Question: 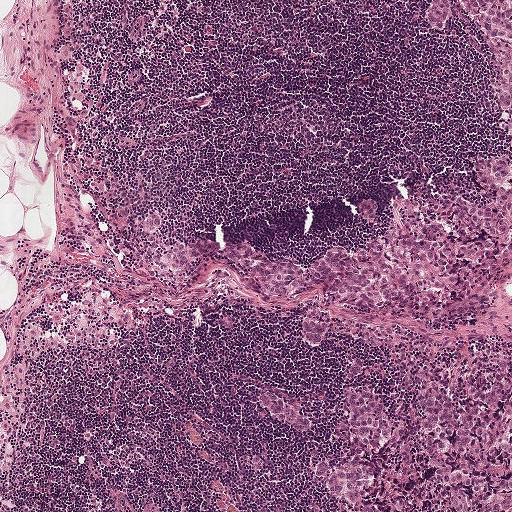
H&E-stained section of a sentinel lymph node (breast cancer), from a whole-slide image, viewed at about 5×: the field is about 1 mm across.
Estimate the proportion of this field that is metastatic tumour.

Choices:
 (A) about 50% or more
 (B) about 5% or less
 (C) about 25% to 45%
 (D) about 10% to 20%
 (E) none: no tumour is outlined

Answer: (C) about 25% to 45%
About 25% of the field is tumour.
Outlines of three tumour regions, largest first (closed clockwise paths, crop pixels): region 1: (438, 0), (511, 0), (511, 255), (468, 303), (427, 306), (390, 331), (329, 322), (312, 346), (304, 321), (327, 321), (219, 280), (174, 285), (166, 262), (197, 242), (332, 253), (356, 233), (365, 195), (467, 176), (479, 157), (471, 86), (429, 45), (424, 19); region 2: (392, 344), (454, 344), (511, 353), (511, 511), (345, 511), (313, 464), (324, 452), (348, 450), (350, 442), (266, 420), (251, 395), (254, 388), (281, 391), (309, 413), (324, 414), (339, 399), (337, 366), (353, 353); region 3: (145, 212), (163, 214), (164, 217), (164, 228), (154, 233), (147, 233), (141, 230), (140, 221).